Question: 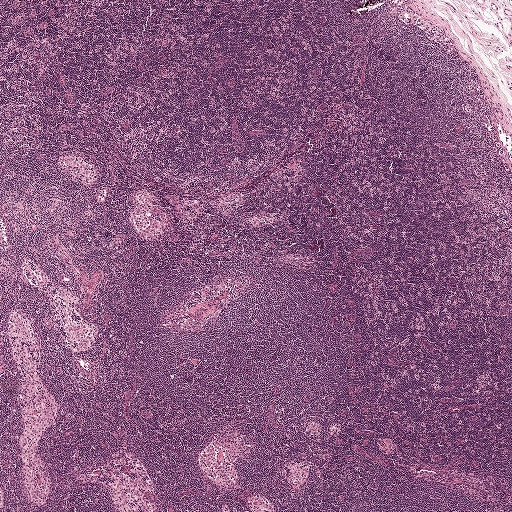
Which magnification is this H&E lymph node field most likely shown at?

Choices:
 (A) about 10×
 (B) about 5×
 (C) about 20×
 (D) about 40×
 (E) about 2.5×

Answer: (E) about 2.5×
This is a crop of a whole-slide image: an H&E-stained breast-cancer sentinel lymph node section at roughly 2.5× magnification (the crop spans about 2.0 mm).